Image:
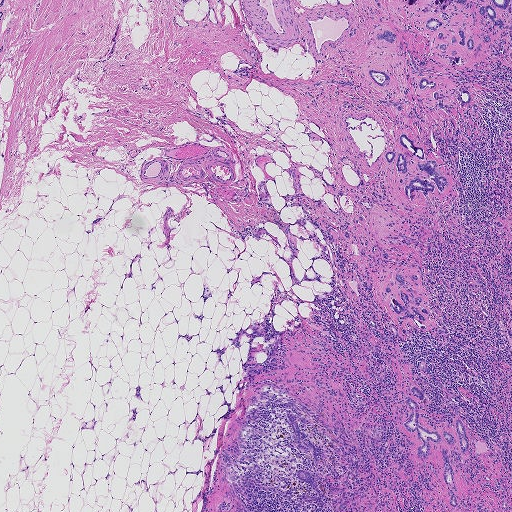
H&E-stained section of a sentinel lymph node (breast cancer), from a whole-slide image, viewed at about 2.5×: the field is about 1.9 mm across.
Question:
Outline the metastatic carcinoma in this image, as closed paths of (x, y) pixel coordinates.
Answer:
Outlines of the eight largest metastatic tumour regions, each a closed clockwise path in crop pixels (x, y), largest first: region 1: (511, 0), (511, 56), (498, 59), (486, 51), (478, 55), (464, 51), (466, 60), (463, 64), (445, 64), (436, 48), (436, 33), (426, 30), (421, 23), (431, 14), (435, 1); region 2: (413, 384), (420, 387), (426, 399), (424, 407), (419, 413), (419, 422), (422, 425), (430, 428), (447, 428), (453, 432), (454, 410), (458, 407), (460, 411), (469, 444), (467, 452), (464, 456), (461, 455), (463, 459), (461, 462), (452, 462), (459, 504), (455, 507), (448, 504), (448, 491), (443, 479), (442, 462), (437, 448), (429, 459), (425, 460), (417, 458), (415, 450), (420, 442), (415, 432), (411, 434), (407, 432), (402, 425), (402, 421), (409, 413), (404, 406), (403, 397); region 3: (408, 264), (420, 267), (420, 286), (414, 287), (422, 292), (427, 304), (424, 305), (446, 328), (448, 334), (424, 330), (407, 318), (402, 323), (407, 333), (402, 334), (397, 326), (397, 315), (389, 306), (389, 294), (386, 294), (384, 288), (394, 280), (397, 270); region 4: (404, 133), (415, 144), (423, 148), (426, 160), (435, 160), (436, 168), (446, 178), (448, 184), (442, 192), (435, 186), (433, 192), (426, 195), (421, 191), (415, 192), (412, 201), (398, 189), (403, 175), (397, 172), (395, 159), (388, 164), (385, 152), (391, 150), (403, 151), (398, 139); region 5: (289, 412), (306, 418), (306, 423), (298, 422), (297, 426), (307, 434), (314, 445), (318, 445), (325, 450), (323, 459), (316, 464), (314, 472), (318, 480), (320, 489), (326, 500), (329, 511), (322, 511), (319, 508), (300, 497), (301, 493), (318, 496), (317, 492), (302, 482), (297, 475), (296, 471), (309, 468), (311, 464), (311, 456), (309, 452), (297, 448), (288, 439), (291, 424), (286, 417), (285, 413); region 6: (406, 49), (414, 57), (422, 60), (426, 58), (427, 60), (425, 65), (426, 67), (435, 69), (427, 72), (424, 73), (424, 76), (421, 76), (415, 73), (413, 74), (410, 73), (410, 70), (413, 70), (409, 64), (408, 69), (406, 64), (405, 59), (409, 58); region 7: (453, 87), (458, 89), (463, 87), (464, 90), (469, 92), (473, 98), (473, 100), (477, 104), (477, 106), (477, 111), (475, 112), (473, 108), (471, 103), (465, 104), (458, 101), (452, 93), (451, 88); region 8: (369, 69), (391, 73), (388, 85), (384, 87), (379, 87), (368, 74).
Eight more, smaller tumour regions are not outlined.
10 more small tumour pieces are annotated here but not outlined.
Tumour covers about 5% of the frame.